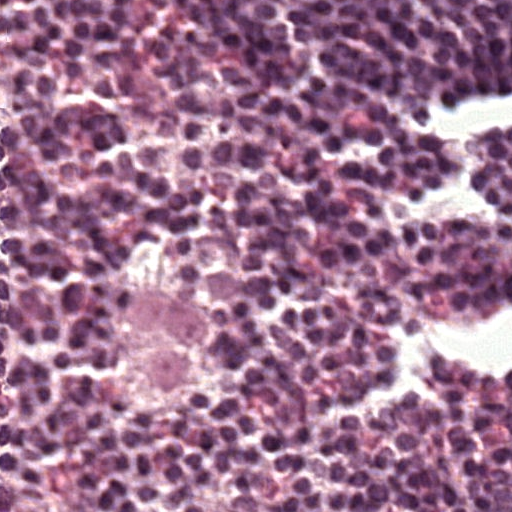
A 0.12-mm field of an H&E-stained sentinel lymph node from a breast-cancer patient (whole-slide image), shown at about 40×.
This field holds annotated metastatic tumour.
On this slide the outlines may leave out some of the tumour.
Metastatic tumour outline, simplified to 15 points and listed clockwise in crop pixels (x, y): (134, 271), (189, 302), (201, 304), (212, 330), (212, 345), (199, 387), (192, 399), (175, 411), (158, 417), (132, 417), (115, 411), (98, 394), (106, 345), (106, 283), (110, 280).
About 5% of the image area is annotated as tumour.